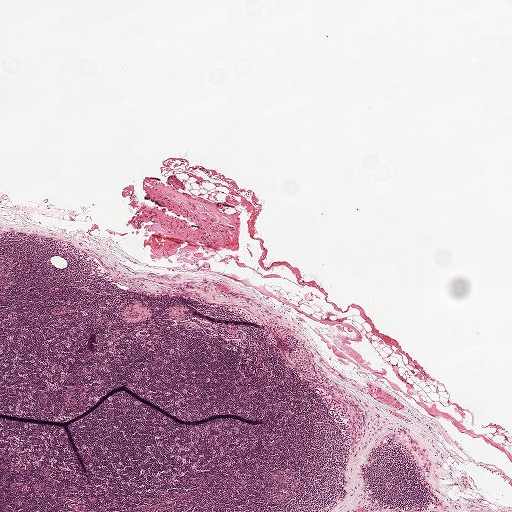
H&E-stained section of a sentinel lymph node (breast cancer), from a whole-slide image, viewed at about 2.5×: the field is about 2.0 mm across.
The outlined metastatic tumour's edge, as a closed clockwise path of 12 points: (272, 320), (277, 322), (309, 350), (317, 369), (318, 381), (317, 384), (305, 381), (296, 367), (290, 363), (284, 342), (275, 333), (269, 321).
The annotated tumour makes up under 5% of the crop.